Question: 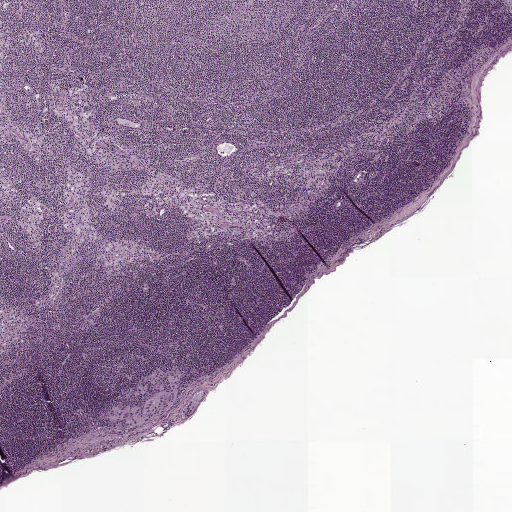
A 2.0-mm field of an H&E-stained sentinel lymph node from a breast-cancer patient (whole-slide image), shown at about 2.5×.
About how much of this crop is taken up by metastatic carcinoma?

Choices:
 (A) about 25% to 45%
 (B) about 50% or more
 (C) about 5% or less
 (D) none: no tumour is outlined
 (E) about 10% to 20%

Answer: (C) about 5% or less
Under 5% of the field is tumour.
Outlines of two tumour regions, largest first (closed clockwise paths, crop pixels): region 1: (177, 365), (179, 370), (185, 371), (180, 378), (182, 384), (179, 385), (177, 400), (166, 414), (151, 422), (134, 426), (123, 424), (123, 420), (117, 424), (101, 420), (97, 415), (109, 410), (124, 386), (129, 386), (129, 391), (134, 390), (140, 380), (160, 368), (171, 371); region 2: (201, 391), (202, 394), (197, 405), (196, 410), (187, 417), (181, 416), (182, 410), (197, 392).